Question: 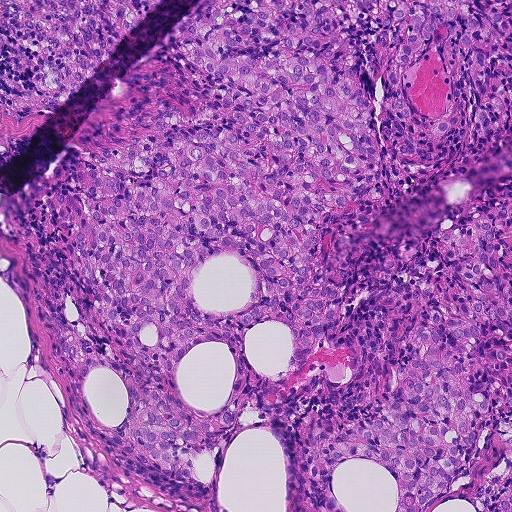
A 0.46-mm field of an H&E-stained sentinel lymph node from a breast-cancer patient (whole-slide image), shown at about 10×.
Roughly what share of this field is metastatic tumour?

Choices:
 (A) none: no tumour is outlined
 (B) about 50% or more
 (C) about 5% or less
 (D) about 10% to 20%
 (E) about 25% to 45%

Answer: (B) about 50% or more
About 65% of the field is tumour.
Two metastatic tumour regions, each outlined as a closed clockwise path in crop pixels (x, y), largest first: region 1: (198, 0), (511, 0), (511, 129), (340, 245), (511, 180), (511, 511), (316, 511), (309, 441), (404, 352), (380, 291), (285, 375), (251, 329), (194, 481), (56, 350), (56, 316), (105, 340), (53, 195), (78, 157), (208, 120), (172, 51); region 2: (107, 0), (149, 0), (124, 22).